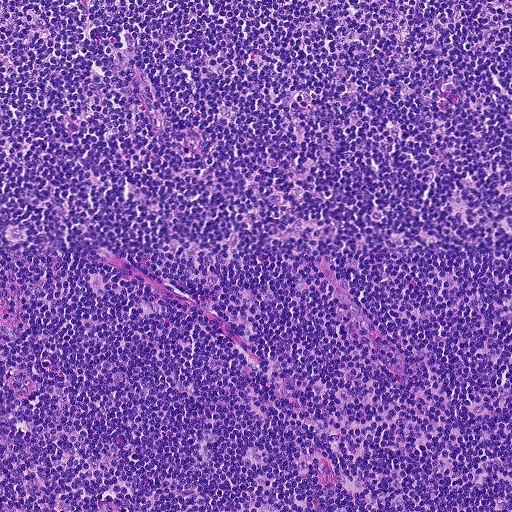
Lymph node section stained with H&E, from a whole-slide image of a breast-cancer sentinel node. Magnification about 10×, about 0.46 mm across the frame.
Question: Is there metastatic carcinoma in this field?
Answer: No, this field holds no outlined metastasis.